Question: 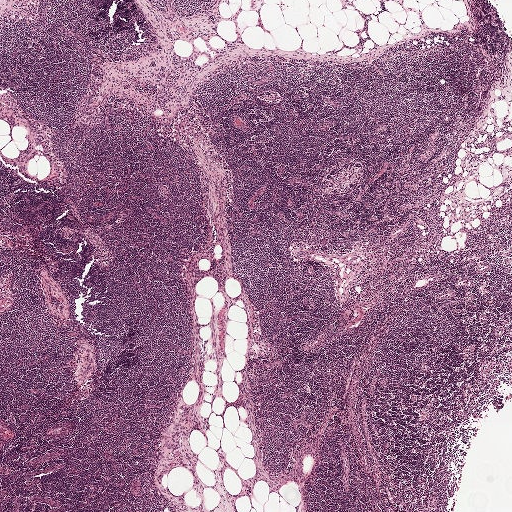
Which magnification is this H&E lymph node field most likely shown at?

Choices:
 (A) about 20×
 (B) about 5×
 (C) about 40×
 (D) about 10×
 (E) about 2.5×

Answer: (E) about 2.5×
Lymph node section stained with H&E, from a whole-slide image of a breast-cancer sentinel node. Magnification about 2.5×, about 2.0 mm across the frame.